Image:
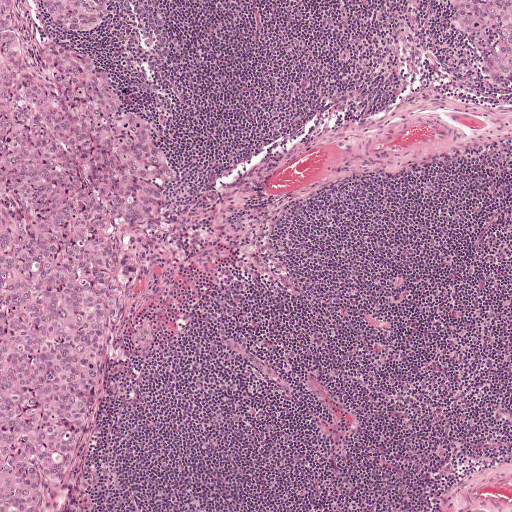
A 1-mm field of an H&E-stained sentinel lymph node from a breast-cancer patient (whole-slide image), shown at about 5×.
Question:
Trace the edge of each tumour region in this crop, as (x, y) pixel points.
Answer:
Two metastatic tumour regions, each outlined as a closed clockwise path in crop pixels (x, y), largest first: region 1: (0, 0), (110, 0), (92, 32), (71, 33), (35, 7), (45, 35), (98, 54), (176, 153), (134, 276), (136, 297), (101, 362), (90, 424), (55, 511), (0, 511); region 2: (445, 0), (511, 0), (511, 94), (502, 93), (474, 65), (463, 49).
About 25% of this field is tumour.